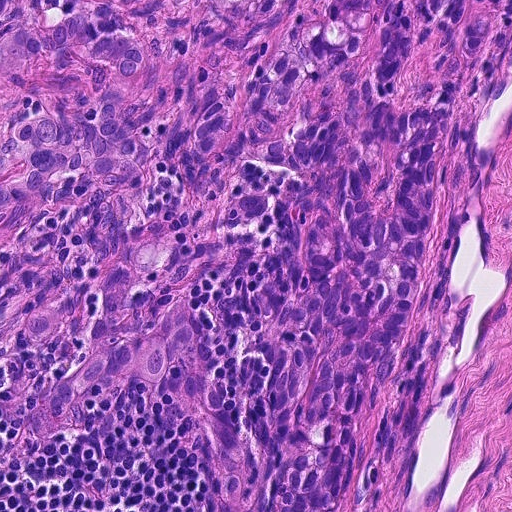
Lymph node section stained with H&E, from a whole-slide image of a breast-cancer sentinel node. Magnification about 20×, about 0.23 mm across the frame.
This field holds annotated metastatic tumour.
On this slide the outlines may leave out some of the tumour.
Tumour region outline (a closed clockwise path, crop pixels): (0, 0), (460, 0), (434, 49), (405, 66), (401, 104), (447, 102), (454, 122), (424, 280), (362, 419), (365, 462), (322, 511), (214, 508), (202, 432), (148, 390), (122, 392), (83, 430), (4, 439).
The annotated tumour makes up about 75% of the crop.